Question: 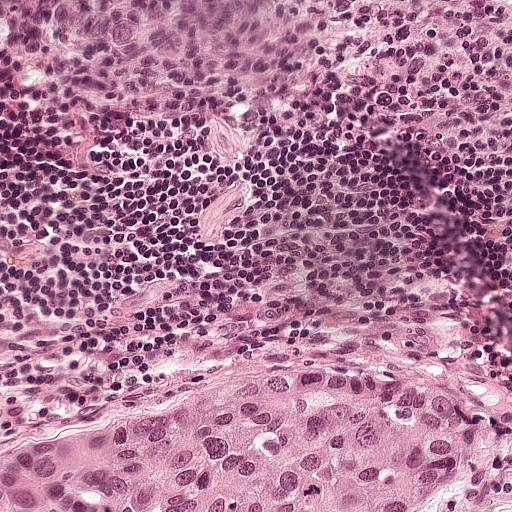
H&E-stained section of a sentinel lymph node (breast cancer), from a whole-slide image, viewed at about 20×: the field is about 0.25 mm across.
What fraction of the image area is metastatic tumour?

Choices:
 (A) about 50% or more
 (B) about 25% to 45%
 (C) about 5% or less
 (D) none: no tumour is outlined
 (E) about 10% to 20%

Answer: (E) about 10% to 20%
About 20% of the field is tumour.
The outlined metastatic tumour's edge, as a closed clockwise path of 8 points: (244, 363), (369, 374), (469, 408), (486, 436), (482, 468), (452, 511), (0, 511), (0, 430).